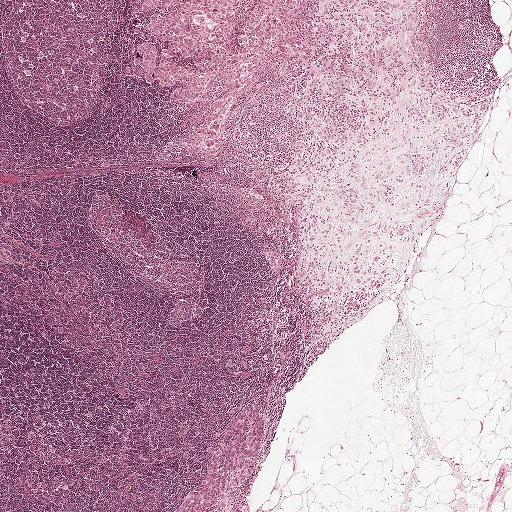
H&E-stained section of a sentinel lymph node (breast cancer), from a whole-slide image, viewed at about 2.5×: the field is about 2.0 mm across.
Outlines of two tumour regions, largest first (closed clockwise paths, crop pixels): region 1: (131, 0), (316, 0), (289, 36), (266, 47), (220, 154), (185, 160), (165, 152), (166, 141), (181, 124), (180, 113), (162, 89), (142, 83), (124, 68), (133, 56), (136, 36); region 2: (256, 404), (266, 414), (263, 458), (256, 476), (235, 489), (234, 503), (226, 511), (219, 511), (215, 506), (204, 511), (176, 511), (200, 485), (206, 470), (208, 448), (220, 444), (229, 427), (237, 419), (245, 405).
About 10% of the image area is annotated as tumour.